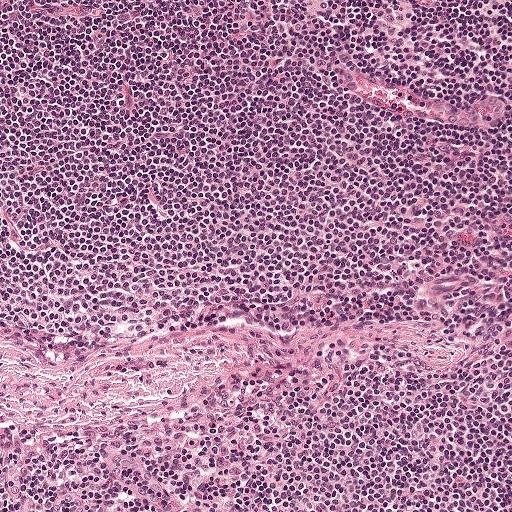
H&E-stained section of a sentinel lymph node (breast cancer), from a whole-slide image, viewed at about 10×: the field is about 0.5 mm across.
Question: Is any metastatic breast cancer visible in this crop?
Answer: No: no metastatic tumour is outlined anywhere in this field.